Question: 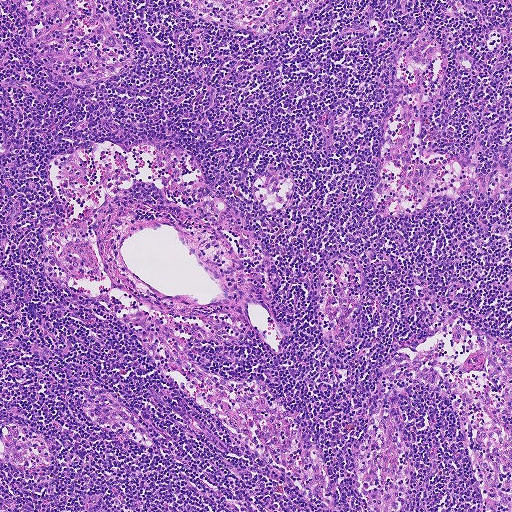
At roughly what magnification is this field shown?

Choices:
 (A) about 5×
 (B) about 20×
 (C) about 10×
 (D) about 40×
 (E) about 2.5×

Answer: (A) about 5×
A 0.93-mm field of an H&E-stained sentinel lymph node from a breast-cancer patient (whole-slide image), shown at about 5×.